Lymph node section stained with H&E, from a whole-slide image of a breast-cancer sentinel node. Magnification about 10×, about 0.46 mm across the frame.
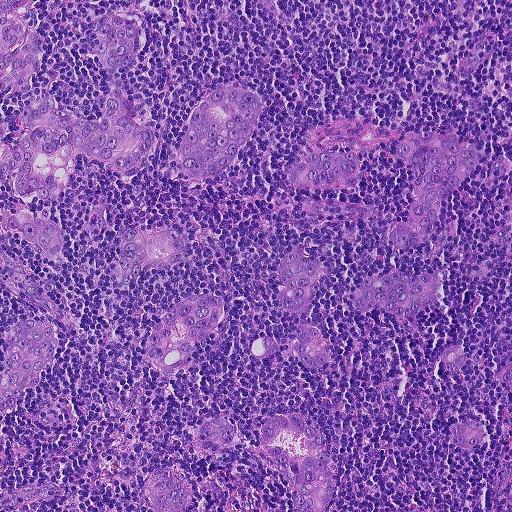
Outlines of the eight largest metastatic tumour regions, each a closed clockwise path in crop pixels (x, y), largest first: region 1: (114, 12), (137, 16), (147, 37), (129, 68), (118, 70), (117, 82), (133, 114), (154, 126), (155, 138), (137, 180), (125, 182), (78, 154), (60, 200), (16, 197), (0, 183), (0, 141), (13, 146), (28, 131), (20, 109), (53, 95), (60, 106), (94, 118), (109, 89), (92, 23); region 2: (238, 85), (257, 96), (262, 105), (262, 116), (230, 172), (222, 178), (180, 181), (164, 180), (160, 170), (172, 161), (194, 111), (207, 94); region 3: (418, 130), (442, 134), (474, 147), (480, 156), (476, 166), (439, 208), (425, 240), (415, 245), (393, 246), (386, 237), (406, 212), (412, 179), (409, 167), (402, 158), (392, 153), (395, 143), (408, 134); region 4: (283, 412), (304, 415), (320, 430), (325, 440), (324, 453), (338, 470), (338, 481), (330, 503), (339, 508), (339, 511), (327, 511), (327, 506), (323, 511), (297, 511), (293, 505), (291, 483), (265, 462), (260, 452), (263, 423), (272, 416); region 5: (204, 294), (215, 295), (223, 302), (223, 313), (213, 333), (195, 345), (194, 356), (188, 365), (170, 377), (159, 375), (145, 358), (146, 341), (164, 313), (194, 296); region 6: (37, 318), (48, 323), (55, 332), (57, 342), (55, 353), (38, 382), (30, 391), (24, 391), (13, 410), (0, 415), (0, 361), (8, 330), (15, 322); region 7: (296, 248), (302, 258), (313, 259), (321, 267), (323, 278), (320, 288), (308, 307), (306, 318), (331, 344), (331, 356), (326, 366), (316, 370), (298, 357), (294, 347), (294, 336), (301, 315), (289, 314), (280, 307), (277, 296), (284, 288), (276, 270), (285, 250); region 8: (396, 271), (407, 272), (417, 276), (440, 272), (443, 282), (437, 304), (426, 307), (409, 319), (378, 309), (357, 314), (352, 306), (352, 296), (364, 276).
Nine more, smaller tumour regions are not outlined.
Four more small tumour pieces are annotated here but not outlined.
About 25% of the image area is annotated as tumour.